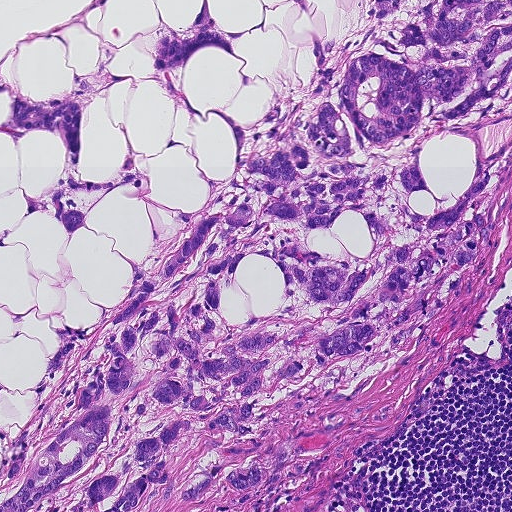
H&E-stained section of a sentinel lymph node (breast cancer), from a whole-slide image, viewed at about 10×: the field is about 0.46 mm across.
Metastatic tumour is annotated in this field.
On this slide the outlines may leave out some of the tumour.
Metastatic tumour outline, simplified to 38 points and listed clockwise in crop pixels (x, y): (212, 0), (226, 30), (265, 24), (239, 61), (185, 60), (197, 108), (248, 126), (311, 77), (300, 0), (328, 50), (366, 0), (511, 0), (511, 262), (342, 480), (360, 506), (0, 511), (0, 429), (36, 402), (48, 326), (97, 320), (148, 255), (137, 186), (74, 239), (42, 211), (62, 148), (0, 135), (0, 82), (68, 96), (111, 45), (81, 177), (114, 176), (122, 122), (164, 238), (236, 154), (182, 103), (176, 70), (150, 72), (158, 22).
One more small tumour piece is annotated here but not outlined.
The annotated tumour makes up about 70% of the crop.